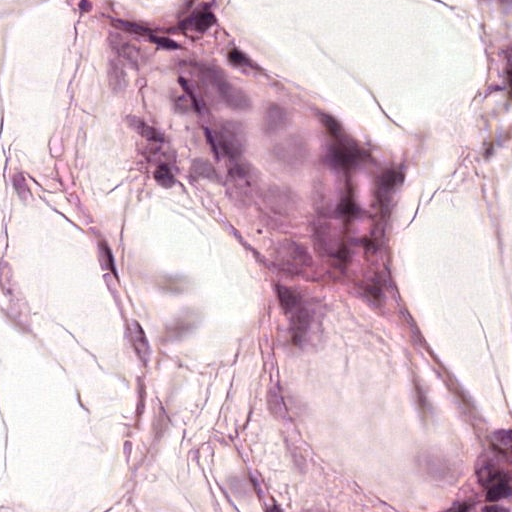
A 0.12-mm field of an H&E-stained sentinel lymph node from a breast-cancer patient (whole-slide image), shown at about 40×.
Metastatic tumour outline, simplified to 15 points and listed clockwise in crop pixels (x, y): (140, 49), (292, 82), (326, 108), (351, 108), (355, 130), (403, 167), (413, 234), (366, 316), (351, 412), (314, 453), (277, 442), (251, 267), (211, 201), (118, 123), (122, 60).
Tumour covers about 20% of the frame.